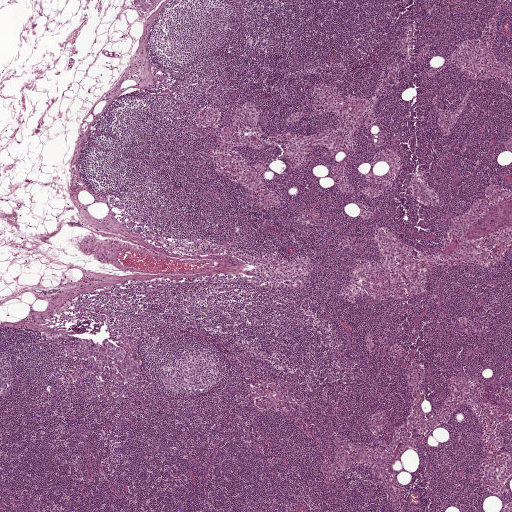
This is a crop of a whole-slide image: an H&E-stained breast-cancer sentinel lymph node section at roughly 2.5× magnification (the crop spans about 2.0 mm).
One metastatic tumour region; its boundary, reduced to 24 corners and listed clockwise: (137, 327), (144, 331), (146, 327), (156, 336), (154, 338), (155, 345), (146, 342), (140, 336), (137, 354), (139, 382), (130, 384), (104, 375), (95, 377), (86, 361), (69, 357), (58, 345), (42, 336), (45, 332), (62, 332), (90, 338), (98, 343), (106, 338), (132, 354), (120, 335).
Under 5% of this field is tumour.